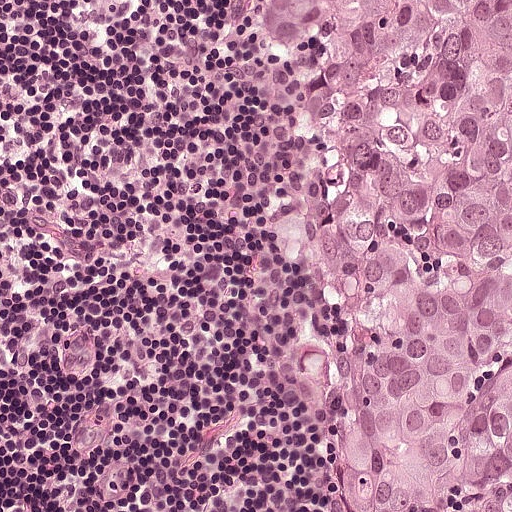
A 0.25-mm field of an H&E-stained sentinel lymph node from a breast-cancer patient (whole-slide image), shown at about 20×.
Question: Outline the metastatic carcinoma in this image, as closed paths of (x, y) pixel coordinates.
Answer: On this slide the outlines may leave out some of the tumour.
Tumour region outline (a closed clockwise path, crop pixels): (511, 0), (511, 511), (346, 511), (357, 477), (342, 482), (309, 432), (259, 302), (257, 258), (280, 160), (260, 72), (268, 4).
The annotated tumour makes up about 45% of the crop.